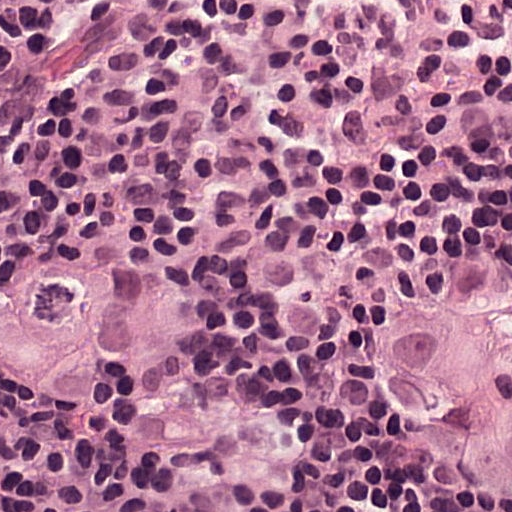
A 0.12-mm field of an H&E-stained sentinel lymph node from a breast-cancer patient (whole-slide image), shown at about 40×.
Question: Which parts of this field are metastatic tumour?
Answer: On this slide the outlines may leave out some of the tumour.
Outlines of two tumour regions, largest first (closed clockwise paths, crop pixels): region 1: (118, 236), (156, 253), (196, 285), (201, 329), (196, 361), (186, 380), (157, 405), (104, 411), (71, 394), (0, 377), (0, 289), (18, 289), (40, 309), (75, 308), (93, 294), (93, 280), (68, 264), (77, 246); region 2: (510, 289), (511, 497), (506, 497), (450, 476), (424, 441), (384, 417), (375, 391), (378, 338), (384, 332), (462, 292).
About 15% of the image area is annotated as tumour.